Question: 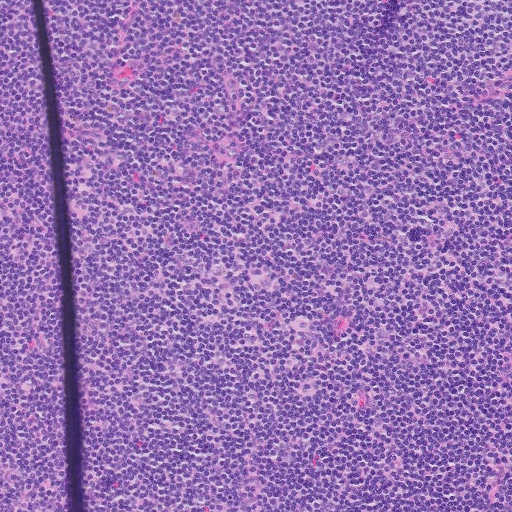
About what magnification does this crop show?

Choices:
 (A) about 20×
 (B) about 5×
 (C) about 10×
 (D) about 40×
 (E) about 2.5×

Answer: (C) about 10×
A 0.51-mm field of an H&E-stained sentinel lymph node from a breast-cancer patient (whole-slide image), shown at about 10×.